Question: 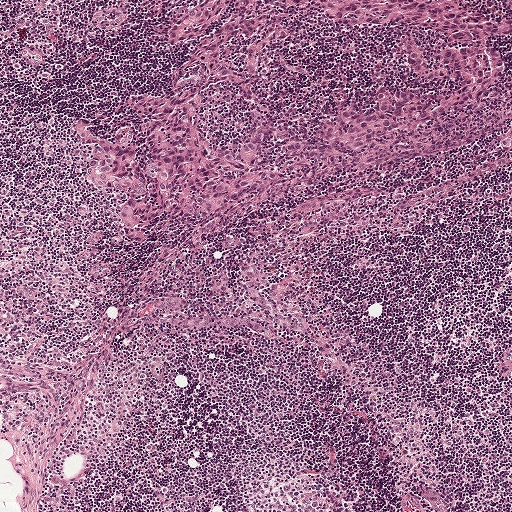
H&E-stained section of a sentinel lymph node (breast cancer), from a whole-slide image, viewed at about 5×: the field is about 1 mm across.
Estimate the proportion of this field that is metastatic tumour.

Choices:
 (A) about 10% to 20%
 (B) about 25% to 45%
 (C) none: no tumour is outlined
 (D) about 50% or more
 (E) about 5% or less

Answer: (B) about 25% to 45%
About 25% of the field is tumour.
Outlines of two tumour regions, largest first (closed clockwise paths, crop pixels): region 1: (197, 0), (457, 0), (510, 19), (511, 30), (494, 30), (502, 77), (492, 93), (229, 208), (164, 218), (135, 245), (111, 214), (119, 195), (80, 179), (84, 148), (67, 127), (80, 119), (105, 139), (122, 99), (165, 89), (182, 50), (164, 34); region 2: (511, 114), (511, 152), (504, 152), (494, 148), (493, 142), (493, 135), (494, 130), (498, 126).